This is a crop of a whole-slide image: an H&E-stained breast-cancer sentinel lymph node section at roughly 2.5× magnification (the crop spans about 2.0 mm).
Image:
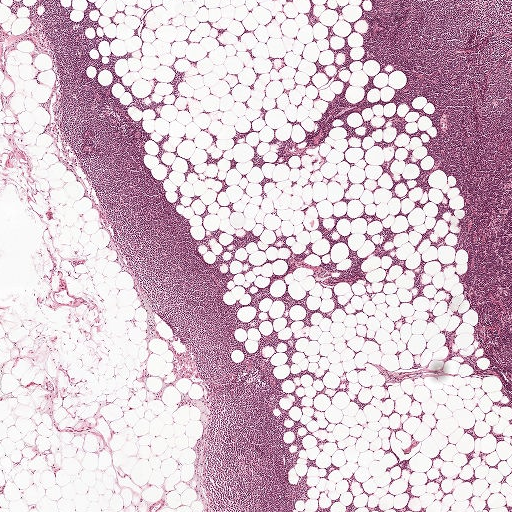
Question:
Does this lymph node field contain metastatic tumour?
Answer:
No: no metastatic tumour is outlined anywhere in this field.